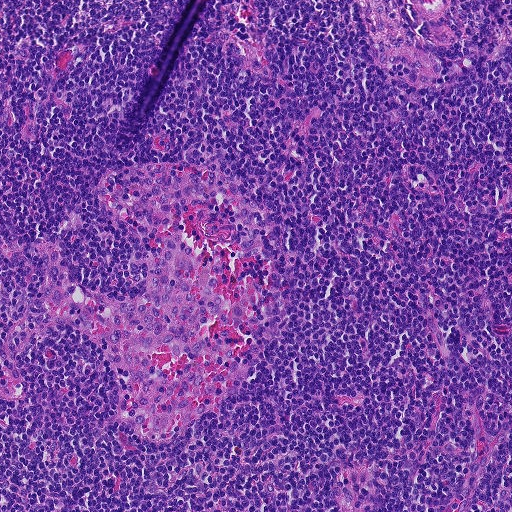
H&E-stained section of a sentinel lymph node (breast cancer), from a whole-slide image, viewed at about 10×: the field is about 0.46 mm across.